A 0.25-mm field of an H&E-stained sentinel lymph node from a breast-cancer patient (whole-slide image), shown at about 20×.
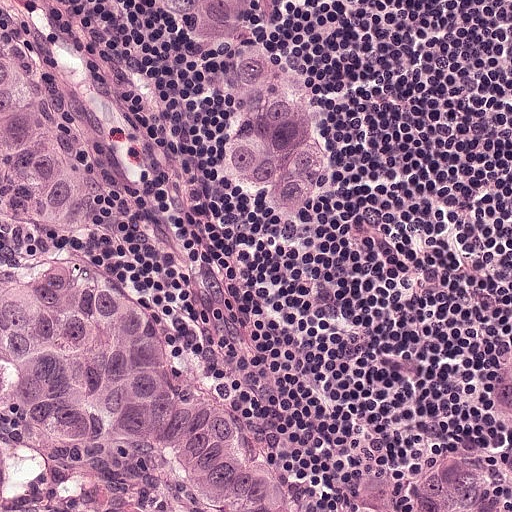
Outlines of two tumour regions, largest first (closed clockwise paths, crop pixels): region 1: (0, 42), (78, 106), (155, 274), (292, 448), (414, 451), (460, 434), (480, 408), (483, 348), (511, 320), (511, 511), (0, 511); region 2: (157, 0), (278, 1), (298, 60), (340, 146), (340, 169), (315, 232), (278, 232), (249, 212), (226, 183), (226, 98), (201, 58), (198, 38).
About 45% of the image area is annotated as tumour.